H&E-stained section of a sentinel lymph node (breast cancer), from a whole-slide image, viewed at about 20×: the field is about 0.23 mm across.
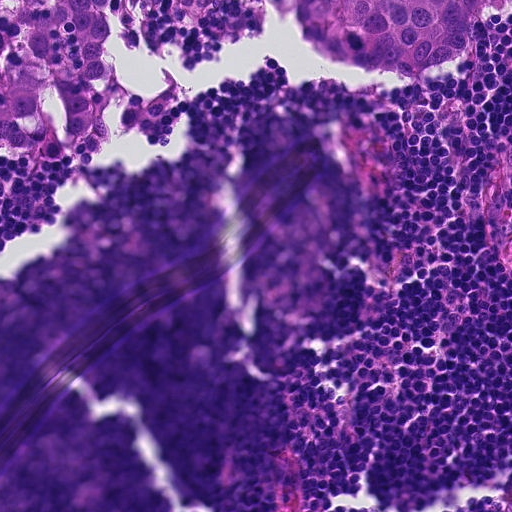
Question: Where is the metastatic tumour in this field? Give each region's outline as (x, y) pixel points.
Answer: Metastatic tumour outline, simplified to 19 points and listed clockwise in crop pixels (x, y): (0, 0), (510, 0), (448, 69), (422, 78), (346, 64), (300, 38), (277, 5), (178, 10), (128, 22), (106, 10), (105, 44), (128, 88), (152, 94), (176, 84), (154, 138), (130, 130), (104, 134), (60, 159), (0, 144).
The annotated tumour makes up about 15% of the crop.